H&E-stained section of a sentinel lymph node (breast cancer), from a whole-slide image, viewed at about 5×: the field is about 1 mm across.
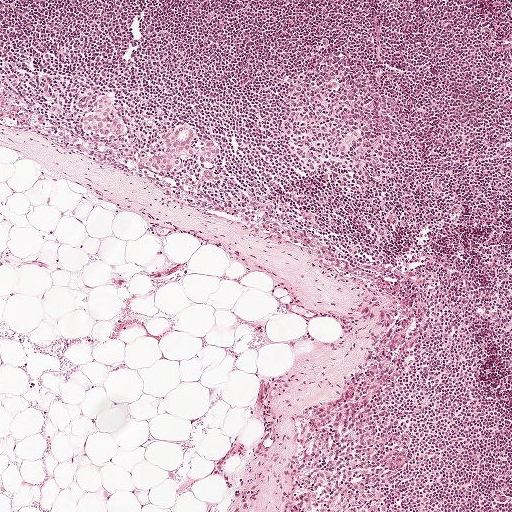
Outlines of two tumour regions, largest first (closed clockwise paths, crop pixels): region 1: (175, 127), (192, 127), (195, 134), (193, 145), (196, 146), (201, 146), (208, 140), (213, 140), (217, 147), (216, 159), (208, 163), (192, 156), (183, 156), (180, 158), (181, 166), (172, 167), (161, 173), (138, 165), (138, 154), (161, 147), (163, 131); region 2: (107, 94), (108, 99), (113, 103), (121, 125), (121, 131), (116, 136), (106, 133), (90, 134), (87, 130), (79, 126), (81, 114), (92, 109), (91, 98).
The annotated tumour makes up under 5% of the crop.